Question: 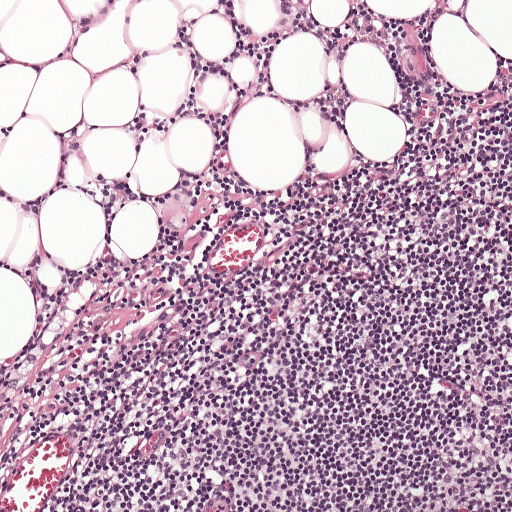
At roughly what magnification is this field shown?

Choices:
 (A) about 40×
 (B) about 5×
 (C) about 2.5×
 (D) about 10×
 (E) about 20×

Answer: (D) about 10×
Lymph node section stained with H&E, from a whole-slide image of a breast-cancer sentinel node. Magnification about 10×, about 0.5 mm across the frame.